H&E-stained section of a sentinel lymph node (breast cancer), from a whole-slide image, viewed at about 10×: the field is about 0.46 mm across.
Image:
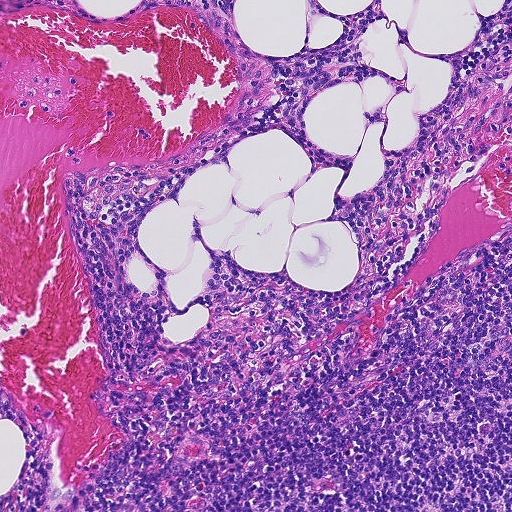
Question:
Does this lymph node field contain metastatic tumour?
Answer:
No, this field holds no outlined metastasis.